Question: 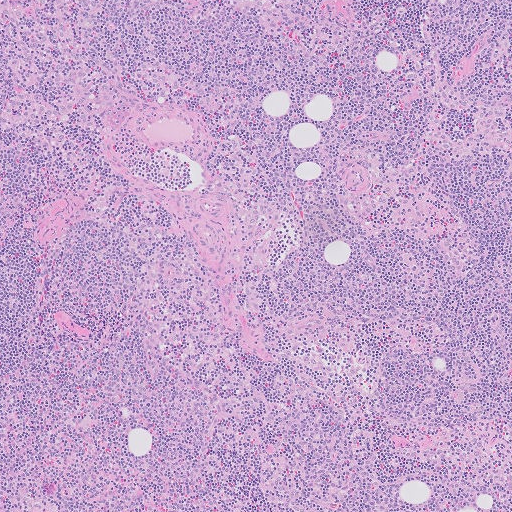
At roughly what magnification is this field shown?

Choices:
 (A) about 5×
 (B) about 20×
 (C) about 10×
 (D) about 2.5×
 (E) about 40×

Answer: (A) about 5×
H&E-stained section of a sentinel lymph node (breast cancer), from a whole-slide image, viewed at about 5×: the field is about 1.0 mm across.